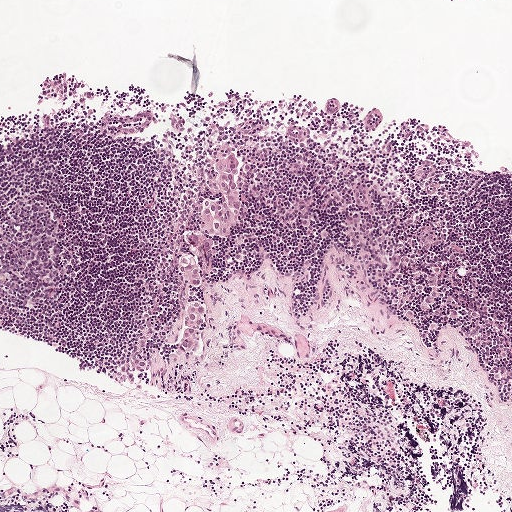
This is a crop of a whole-slide image: an H&E-stained breast-cancer sentinel lymph node section at roughly 5× magnification (the crop spans about 1 mm).
The outlined metastatic tumour's edge, as a closed clockwise path of 23 points: (234, 152), (240, 161), (235, 177), (239, 220), (232, 236), (214, 244), (216, 260), (213, 268), (188, 291), (190, 299), (203, 306), (202, 331), (194, 353), (184, 354), (178, 346), (183, 321), (178, 264), (188, 251), (186, 237), (198, 231), (205, 193), (211, 189), (212, 160).
Under 5% of the image area is annotated as tumour.